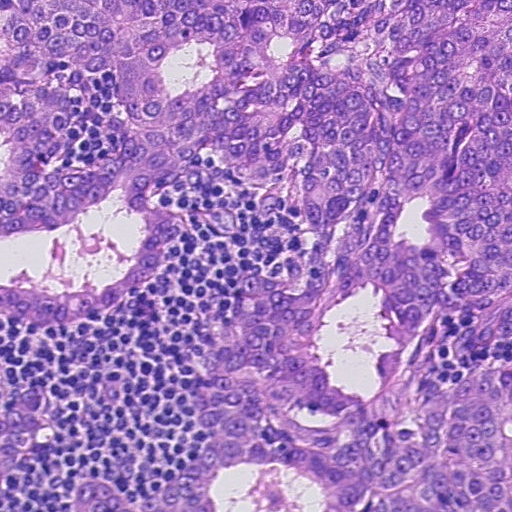
H&E-stained section of a sentinel lymph node (breast cancer), from a whole-slide image, viewed at about 20×: the field is about 0.23 mm across.
Boundaries of two metastatic tumour regions, simplified and listed clockwise, largest first: region 1: (0, 0), (511, 0), (511, 332), (402, 327), (366, 284), (316, 346), (410, 424), (511, 370), (511, 511), (75, 511), (100, 478), (152, 501), (212, 436), (189, 394), (242, 278), (305, 278), (298, 164), (262, 218), (205, 148), (148, 194), (185, 228), (144, 288), (8, 319); region 2: (32, 383), (42, 383), (48, 400), (43, 414), (55, 426), (50, 443), (18, 460), (3, 471), (0, 490), (0, 415), (14, 410), (22, 394).
The annotated tumour makes up about 75% of the crop.